Image:
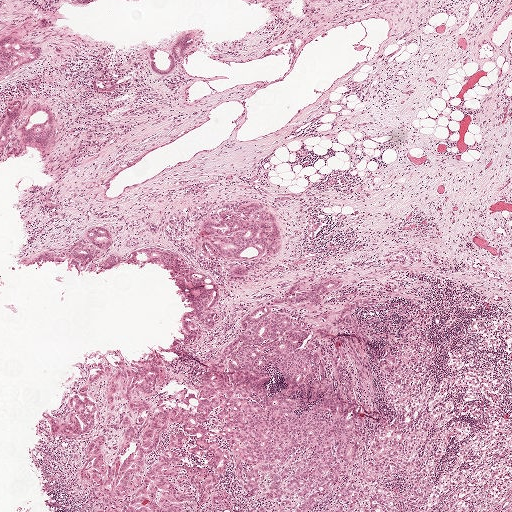
H&E-stained section of a sentinel lymph node (breast cancer), from a whole-slide image, viewed at about 2.5×: the field is about 2.0 mm across.
Question:
Which parts of this field are metastatic tumour? Answer with the outline of each region, in pixels.
Answer:
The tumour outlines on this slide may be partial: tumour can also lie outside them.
Boundaries of four metastatic tumour regions, simplified and listed clockwise, largest first: region 1: (221, 380), (239, 386), (257, 387), (274, 396), (286, 394), (299, 403), (294, 414), (317, 406), (322, 418), (321, 434), (310, 451), (307, 453), (302, 447), (275, 472), (268, 474), (259, 494), (247, 497), (233, 482), (235, 454), (220, 439), (221, 431), (216, 417), (220, 411); region 2: (257, 201), (262, 202), (265, 210), (271, 212), (276, 219), (280, 237), (280, 250), (272, 256), (249, 259), (220, 259), (206, 255), (197, 238), (203, 220), (211, 214); region 3: (164, 449), (170, 450), (179, 456), (179, 473), (171, 479), (172, 486), (182, 490), (189, 488), (194, 492), (193, 499), (186, 505), (185, 511), (121, 511), (122, 507), (133, 496), (135, 488), (143, 481), (148, 468), (162, 455); region 4: (345, 483), (362, 488), (377, 485), (390, 491), (397, 511), (319, 511), (330, 503), (341, 504), (341, 501), (334, 498), (334, 493).
The annotated tumour makes up about 5% of the crop.